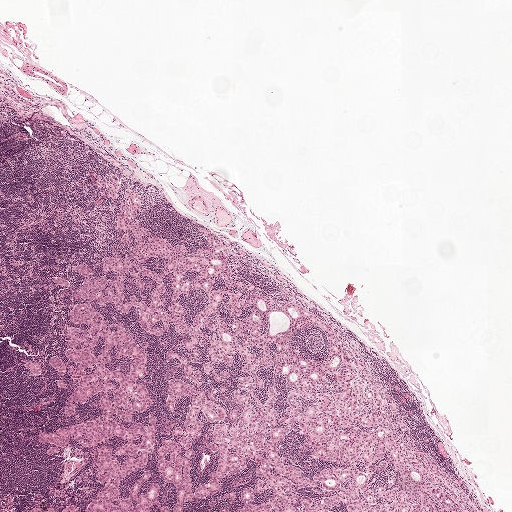
A 2.0-mm field of an H&E-stained sentinel lymph node from a breast-cancer patient (whole-slide image), shown at about 2.5×.
Boundaries of five metastatic tumour regions, simplified and listed clockwise, largest first: region 1: (125, 189), (143, 228), (185, 256), (206, 245), (198, 227), (235, 242), (237, 272), (354, 346), (476, 511), (234, 511), (241, 489), (256, 505), (273, 493), (253, 492), (253, 473), (231, 488), (248, 458), (220, 490), (160, 511), (177, 495), (156, 451), (179, 440), (160, 421), (183, 427), (192, 398), (168, 411), (164, 379), (195, 387), (163, 352), (186, 356), (190, 337), (75, 299), (84, 277), (70, 267), (86, 265), (112, 280), (102, 257), (131, 250), (116, 226); region 2: (93, 174), (96, 174), (102, 178), (106, 184), (108, 183), (110, 175), (113, 175), (115, 176), (119, 186), (119, 189), (116, 198), (112, 198), (106, 195), (105, 192), (94, 177); region 3: (27, 361), (37, 363), (41, 369), (41, 373), (37, 374), (30, 374), (22, 365); region 4: (53, 277), (61, 277), (67, 279), (69, 282), (68, 288), (63, 288), (56, 285), (50, 280); region 5: (69, 504), (74, 504), (78, 506), (80, 509), (80, 511), (62, 511), (64, 507), (66, 506).
Region 1 encloses 16 non-tumour holes totalling about 15% of its area.
One more annotated tumour region covers about 5% of the frame and lies mostly in its bottom left.
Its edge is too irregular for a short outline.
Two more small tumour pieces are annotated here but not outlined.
About 25% of the image area is annotated as tumour.